Question: 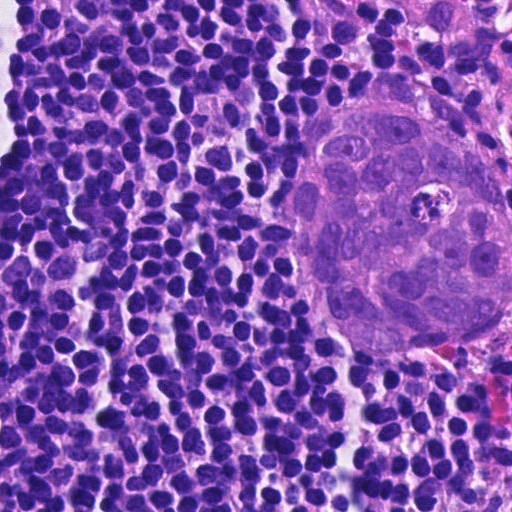
At roughly what magnification is this field shown?

Choices:
 (A) about 10×
 (B) about 5×
 (C) about 2.5×
 (D) about 40×
 (E) about 20×

Answer: (D) about 40×
A 0.12-mm field of an H&E-stained sentinel lymph node from a breast-cancer patient (whole-slide image), shown at about 40×.
One metastatic tumour region; its boundary, reduced to 11 corners and listed clockwise: (327, 102), (398, 105), (465, 138), (489, 165), (511, 226), (511, 290), (486, 333), (418, 352), (348, 348), (302, 294), (285, 202).
Tumour covers about 15% of the frame.